Question: 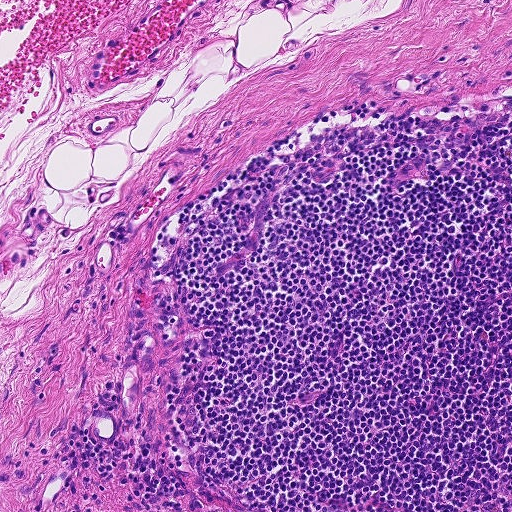
At roughly what magnification is this field shown?

Choices:
 (A) about 40×
 (B) about 2.5×
 (C) about 10×
 (D) about 5×
 (E) about 20×

Answer: (C) about 10×
This is a crop of a whole-slide image: an H&E-stained breast-cancer sentinel lymph node section at roughly 10× magnification (the crop spans about 0.46 mm).